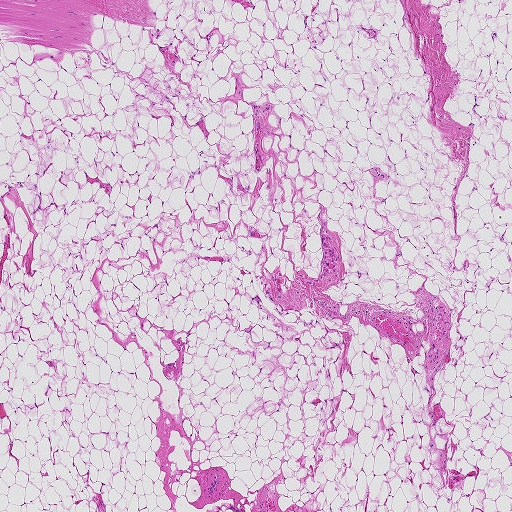
This is a crop of a whole-slide image: an H&E-stained breast-cancer sentinel lymph node section at roughly 2.5× magnification (the crop spans about 1.9 mm).